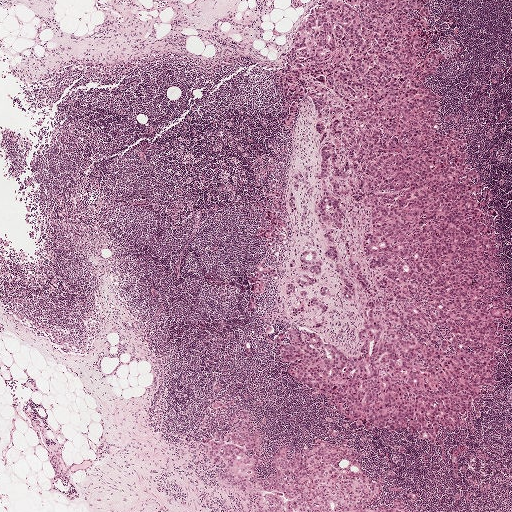
Lymph node section stained with H&E, from a whole-slide image of a breast-cancer sentinel node. Magnification about 2.5×, about 2.0 mm across the frame.
This field holds annotated metastatic tumour.
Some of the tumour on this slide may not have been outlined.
Boundaries of eight metastatic tumour regions, simplified and listed clockwise, largest first: region 1: (316, 0), (430, 0), (437, 131), (467, 139), (492, 193), (511, 312), (474, 429), (440, 428), (434, 445), (359, 429), (295, 382), (274, 341), (300, 326), (353, 357), (364, 302), (385, 300), (363, 251), (371, 215), (340, 197), (328, 261), (312, 106), (301, 98), (284, 127), (276, 78); region 2: (251, 425), (261, 434), (256, 479), (263, 479), (274, 470), (281, 445), (292, 456), (311, 448), (315, 438), (346, 438), (380, 486), (365, 508), (390, 507), (400, 499), (407, 511), (254, 511), (244, 493), (218, 484), (218, 469), (204, 452), (211, 438), (224, 441); region 3: (311, 249), (318, 253), (321, 267), (318, 276), (313, 277), (317, 283), (310, 288), (300, 286), (295, 296), (287, 296), (282, 286), (289, 283), (296, 282), (297, 279), (304, 275), (299, 258), (304, 250); region 4: (272, 200), (276, 201), (280, 204), (281, 210), (276, 214), (276, 220), (279, 231), (283, 236), (283, 241), (282, 246), (279, 247), (273, 247), (268, 246), (267, 244), (268, 240), (257, 236), (260, 229), (272, 224), (262, 219), (266, 212), (263, 204), (263, 202), (269, 202), (270, 205); region 5: (263, 263), (266, 266), (277, 269), (281, 280), (279, 282), (275, 281), (268, 274), (265, 273), (263, 281), (265, 287), (264, 292), (261, 295), (255, 296), (255, 307), (252, 312), (250, 312), (246, 311), (246, 309), (250, 300), (258, 286), (257, 280), (253, 277), (255, 270); region 6: (339, 263), (343, 264), (353, 282), (355, 293), (352, 301), (345, 300), (342, 281), (334, 271), (336, 265); region 7: (349, 258), (358, 263), (368, 280), (372, 297), (369, 296), (360, 287), (355, 277), (354, 272), (349, 268), (348, 266), (348, 259); region 8: (304, 289), (310, 297), (318, 297), (323, 299), (329, 306), (329, 310), (323, 312), (318, 308), (309, 309), (304, 298), (299, 295), (300, 290).
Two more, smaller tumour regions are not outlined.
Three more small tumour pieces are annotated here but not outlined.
The annotated tumour makes up about 30% of the crop.